Question: 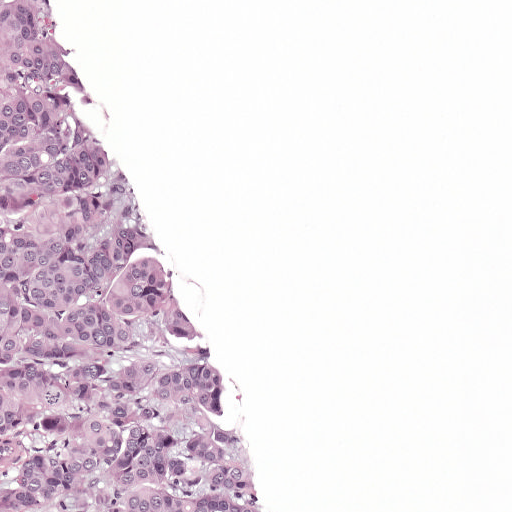
Lymph node section stained with H&E, from a whole-slide image of a breast-cancer sentinel node. Magnification about 10×, about 0.5 mm across the frame.
What fraction of the image area is metastatic tumour?

Choices:
 (A) about 5% or less
 (B) about 10% to 20%
 (C) none: no tumour is outlined
 (D) about 50% or more
 (E) about 25% to 45%

Answer: (E) about 25% to 45%
About 35% of the field is tumour.
Tumour region outline (a closed clockwise path, crop pixels): (0, 0), (60, 0), (66, 40), (188, 262), (274, 506), (0, 511).